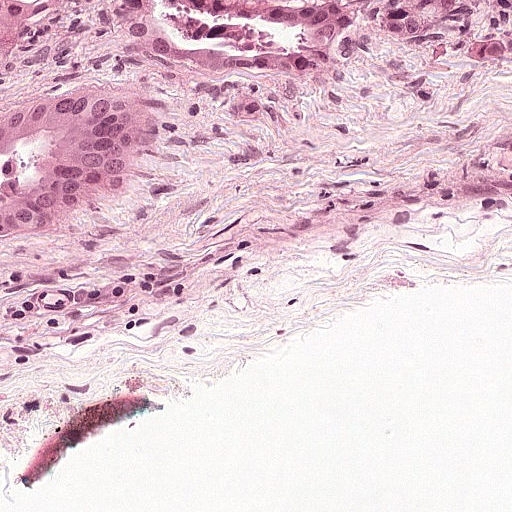
A 0.25-mm field of an H&E-stained sentinel lymph node from a breast-cancer patient (whole-slide image), shown at about 20×.
This field holds annotated metastatic tumour.
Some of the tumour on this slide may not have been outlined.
Tumour region outline (a closed clockwise path, crop pixels): (0, 0), (479, 0), (310, 68), (242, 64), (196, 76), (151, 158), (128, 178), (101, 193), (62, 192), (0, 212).
About 20% of the image area is annotated as tumour.